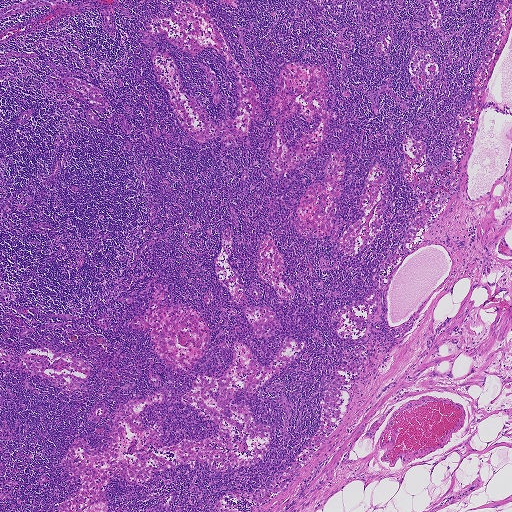
Lymph node section stained with H&E, from a whole-slide image of a breast-cancer sentinel node. Magnification about 2.5×, about 1.9 mm across the frame.
Question: Is there metastatic carcinoma in this field?
Answer: No, this field holds no outlined metastasis.